H&E-stained section of a sentinel lymph node (breast cancer), from a whole-slide image, viewed at about 20×: the field is about 0.23 mm across.
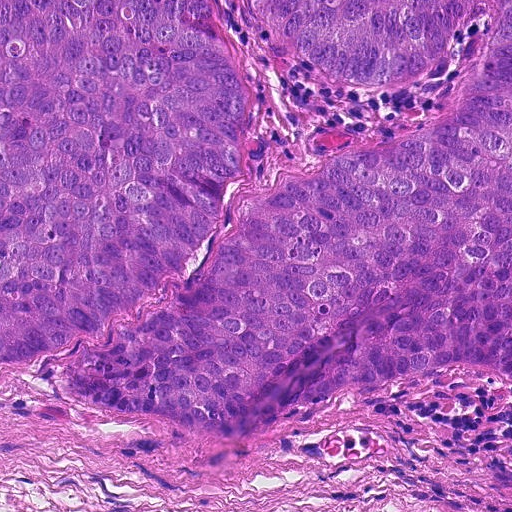
Question: Show where the tumour is in this image.
Answer: Tumour region outline (a closed clockwise path, crop pixels): (0, 0), (210, 0), (257, 104), (257, 138), (228, 198), (448, 114), (486, 15), (467, 19), (424, 70), (362, 92), (306, 62), (254, 0), (511, 0), (511, 386), (452, 364), (256, 414), (189, 417), (60, 390), (78, 362), (165, 309), (212, 236), (108, 320), (0, 368).
About 65% of this field is tumour.